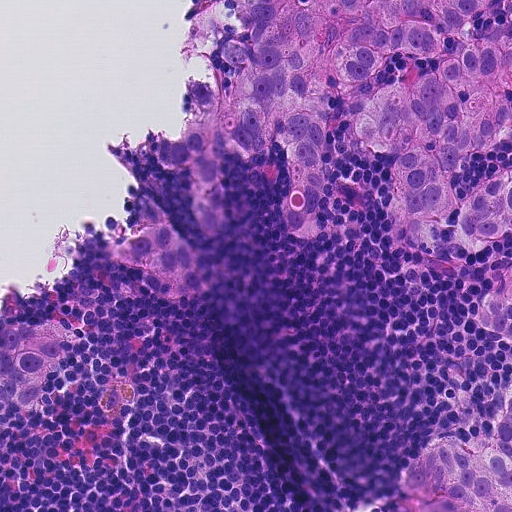
A 0.23-mm field of an H&E-stained sentinel lymph node from a breast-cancer patient (whole-slide image), shown at about 20×.
Question: Outline the metastatic carcinoma in this image, as closed paths of (x, y) pixel coordinates.
Answer: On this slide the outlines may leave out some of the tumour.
Outlines of four tumour regions, largest first (closed clockwise paths, crop pixels): region 1: (207, 0), (511, 0), (506, 134), (444, 176), (452, 200), (496, 172), (511, 176), (511, 234), (469, 250), (450, 216), (412, 257), (384, 230), (394, 155), (368, 157), (345, 125), (346, 87), (316, 232), (293, 237), (278, 218), (286, 181), (273, 144), (228, 156), (232, 194), (198, 301), (160, 299), (135, 271), (96, 260), (103, 246), (140, 234), (142, 187), (166, 224), (198, 244), (184, 183), (152, 164), (147, 126), (172, 136), (187, 74), (223, 94), (198, 14); region 2: (511, 384), (511, 511), (412, 511), (394, 478), (413, 444), (450, 434), (486, 442); region 3: (52, 318), (73, 339), (48, 392), (24, 410), (0, 414), (0, 327); region 4: (511, 264), (511, 345), (488, 344), (469, 312), (487, 278).
The annotated tumour makes up about 35% of the crop.